Question: 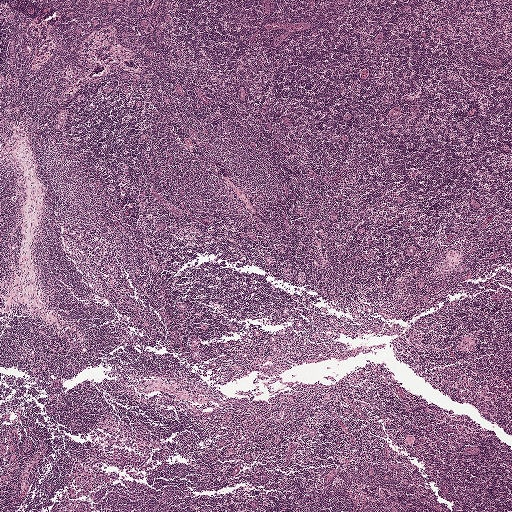
About what magnification does this crop show?

Choices:
 (A) about 40×
 (B) about 5×
 (C) about 2.5×
 (D) about 20×
 (E) about 10×

Answer: (C) about 2.5×
This is a crop of a whole-slide image: an H&E-stained breast-cancer sentinel lymph node section at roughly 2.5× magnification (the crop spans about 2.0 mm).